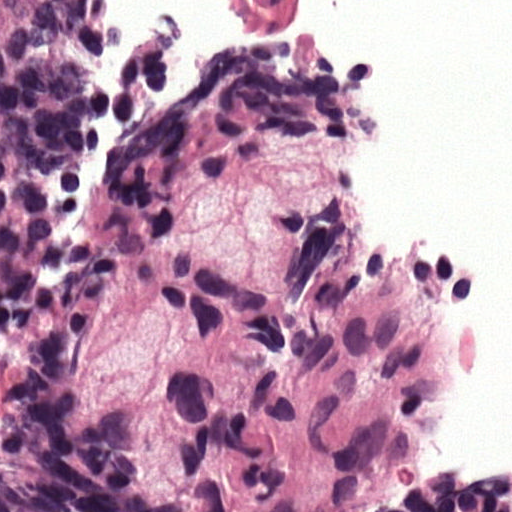
This is a crop of a whole-slide image: an H&E-stained breast-cancer sentinel lymph node section at roughly 40× magnification (the crop spans about 0.12 mm).
Tumour region outline (a closed clockwise path, crop pixels): (276, 43), (403, 184), (466, 315), (469, 459), (378, 511), (94, 511), (22, 382), (61, 244), (153, 124).
The annotated tumour makes up about 60% of the crop.